Question: 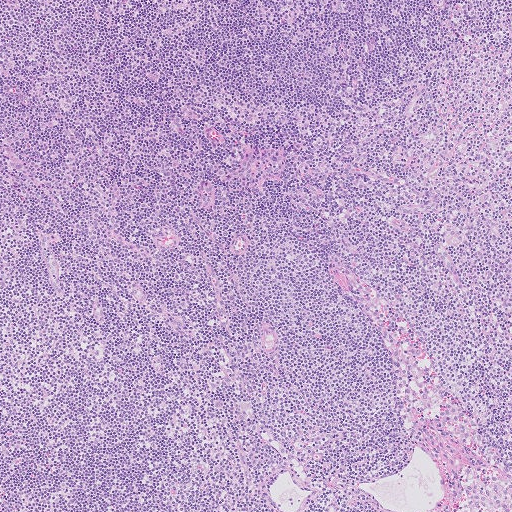
About what magnification does this crop show?

Choices:
 (A) about 2.5×
 (B) about 5×
 (C) about 10×
 (D) about 20×
 (E) about 40×

Answer: (B) about 5×
H&E-stained section of a sentinel lymph node (breast cancer), from a whole-slide image, viewed at about 5×: the field is about 1.0 mm across.